Question: 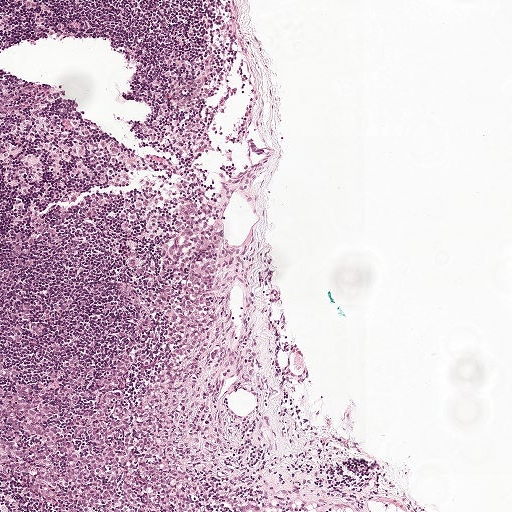
A 1-mm field of an H&E-stained sentinel lymph node from a breast-cancer patient (whole-slide image), shown at about 5×.
What fraction of the image area is metastatic tumour?

Choices:
 (A) about 25% to 45%
 (B) none: no tumour is outlined
 (C) about 10% to 20%
 (D) about 5% or less
 (E) about 50% or more

Answer: (C) about 10% to 20%
About 15% of the field is tumour.
One metastatic tumour region; its boundary, reduced to 18 corners and listed clockwise: (190, 195), (225, 212), (234, 230), (218, 309), (163, 411), (160, 442), (171, 455), (248, 494), (265, 511), (55, 511), (0, 477), (0, 381), (34, 377), (78, 358), (111, 364), (138, 350), (168, 296), (177, 213).